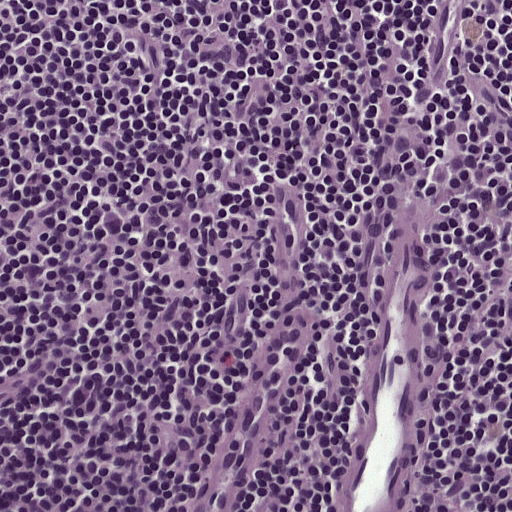
A 0.25-mm field of an H&E-stained sentinel lymph node from a breast-cancer patient (whole-slide image), shown at about 20×.